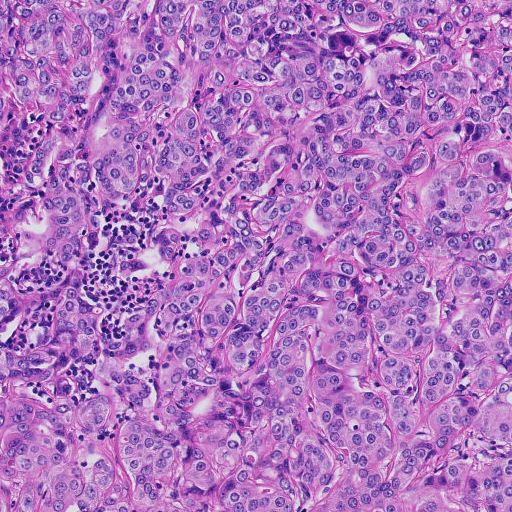
A 0.46-mm field of an H&E-stained sentinel lymph node from a breast-cancer patient (whole-slide image), shown at about 10×.
Metastatic tumour covers the whole field.
Tumour covers over 95% of the frame.